Question: 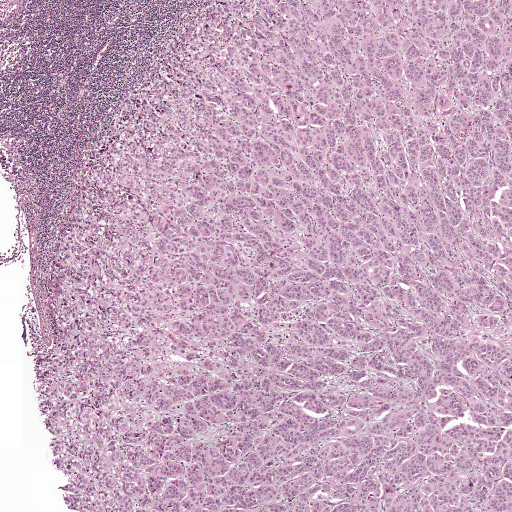
About what magnification does this crop show?

Choices:
 (A) about 5×
 (B) about 10×
 (C) about 2.5×
 (D) about 20×
 (E) about 40×

Answer: (C) about 2.5×
A 2.0-mm field of an H&E-stained sentinel lymph node from a breast-cancer patient (whole-slide image), shown at about 2.5×.
Tumour region outline (a closed clockwise path, crop pixels): (207, 0), (511, 0), (511, 511), (68, 511), (32, 380), (49, 326), (50, 236), (119, 98).
About 85% of this field is tumour.